H&E-stained section of a sentinel lymph node (breast cancer), from a whole-slide image, viewed at about 20×: the field is about 0.23 mm across.
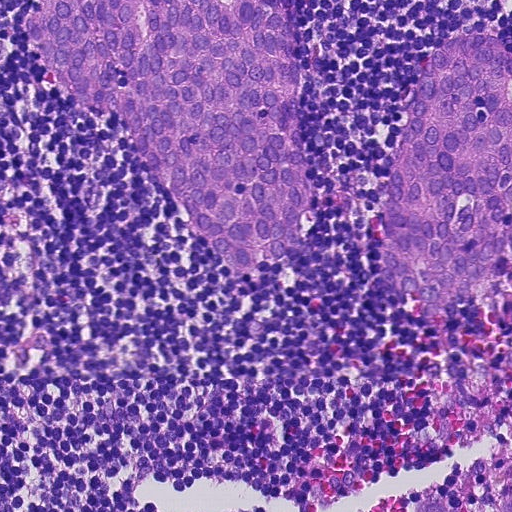
Question: Is any metastatic breast cancer visible in this crop?
Answer: Yes.
Three metastatic tumour regions, each outlined as a closed clockwise path in crop pixels (x, y), largest first: region 1: (26, 0), (279, 0), (301, 56), (317, 216), (308, 250), (282, 272), (248, 278), (194, 236), (119, 120), (56, 94), (23, 35); region 2: (498, 34), (511, 40), (511, 314), (496, 308), (428, 326), (394, 319), (376, 290), (388, 183), (430, 50), (463, 36); region 3: (511, 477), (511, 511), (385, 511), (431, 489), (466, 492), (500, 484).
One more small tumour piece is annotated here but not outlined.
About 35% of this field is tumour.